Question: 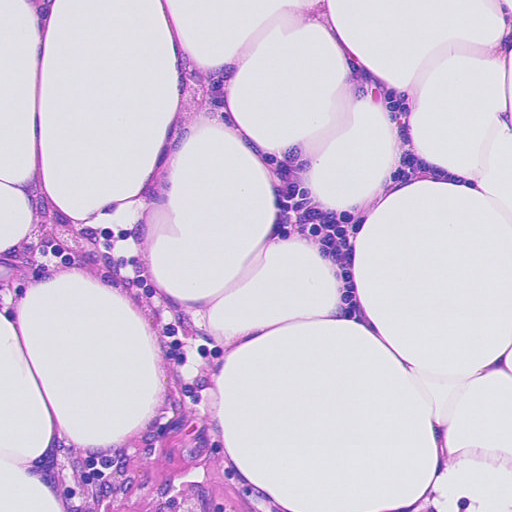
Which magnification is this H&E lymph node field most likely shown at?

Choices:
 (A) about 5×
 (B) about 20×
 (C) about 40×
 (D) about 10×
 (E) about 2.5×

Answer: (B) about 20×
Lymph node section stained with H&E, from a whole-slide image of a breast-cancer sentinel node. Magnification about 20×, about 0.23 mm across the frame.